H&E-stained section of a sentinel lymph node (breast cancer), from a whole-slide image, viewed at about 10×: the field is about 0.46 mm across.
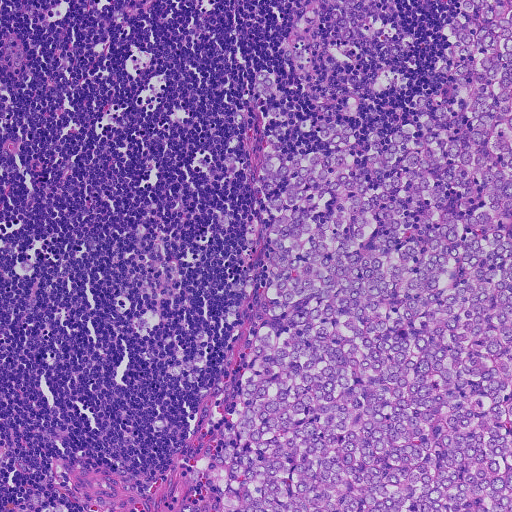
Boundaries of three metastatic tumour regions, simplified and listed clockwise, largest first: region 1: (465, 0), (511, 0), (511, 511), (226, 511), (211, 469), (235, 418), (268, 274), (271, 216), (253, 163), (264, 135), (285, 152), (326, 154), (297, 128), (307, 118), (370, 136), (411, 120), (413, 90), (441, 84), (448, 28); region 2: (254, 70), (272, 70), (275, 74), (278, 103), (278, 118), (273, 118), (254, 88); region 3: (234, 135), (241, 137), (241, 141), (232, 151), (239, 164), (233, 170), (223, 164), (225, 143).
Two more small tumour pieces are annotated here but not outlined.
About 45% of this field is tumour.